Question: 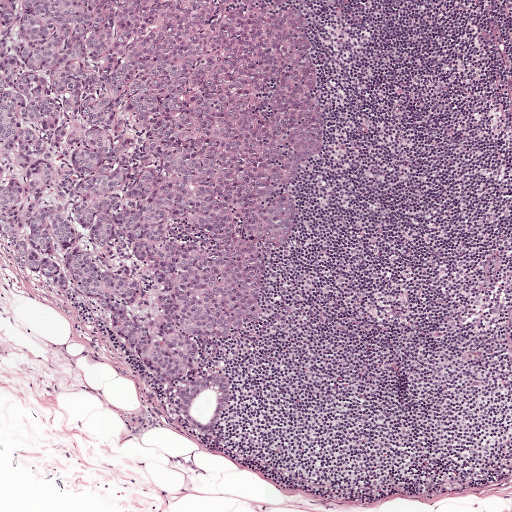
Lymph node section stained with H&E, from a whole-slide image of a breast-cancer sentinel node. Magnification about 5×, about 1 mm across the frame.
Estimate the proportion of this field that is metastatic tumour.

Choices:
 (A) none: no tumour is outlined
 (B) about 25% to 45%
 (C) about 50% or more
 (D) about 10% to 20%
 (E) about 5% or less

Answer: (B) about 25% to 45%
About 40% of the field is tumour.
Metastatic tumour outline, simplified to 19 points and listed clockwise in crop pixels (x, y): (0, 0), (301, 4), (323, 136), (292, 186), (276, 185), (273, 198), (292, 194), (299, 222), (285, 249), (265, 254), (258, 324), (232, 342), (188, 336), (200, 367), (229, 375), (218, 423), (190, 424), (103, 321), (0, 244).